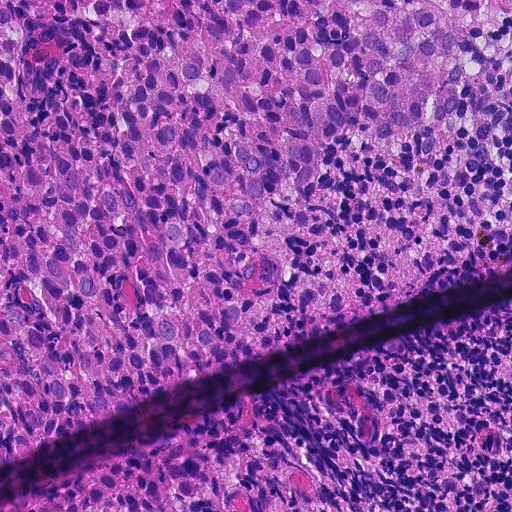
A 0.23-mm field of an H&E-stained sentinel lymph node from a breast-cancer patient (whole-slide image), shown at about 20×.
Two metastatic tumour regions, each outlined as a closed clockwise path in crop pixels (x, y), largest first: region 1: (0, 0), (421, 0), (436, 9), (462, 49), (465, 98), (454, 120), (337, 144), (323, 181), (334, 228), (286, 240), (278, 288), (288, 306), (321, 273), (344, 280), (355, 301), (336, 316), (289, 321), (256, 354), (0, 470); region 2: (263, 401), (272, 422), (318, 475), (320, 510), (19, 511).
About 60% of this field is tumour.